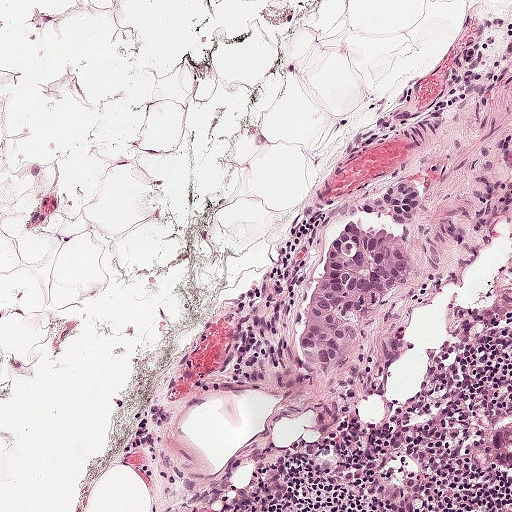
A 0.5-mm field of an H&E-stained sentinel lymph node from a breast-cancer patient (whole-slide image), shown at about 10×.
Question: Which parts of this field are metastatic tumour? Answer with the outline of each region, in pixels.
Answer: Metastatic tumour outline, simplified to 14 points and listed clockwise in crop pixels (x, y): (415, 176), (424, 178), (418, 223), (422, 261), (412, 286), (372, 319), (351, 359), (336, 362), (333, 370), (303, 367), (300, 350), (309, 302), (340, 216), (392, 182).
About 5% of this field is tumour.